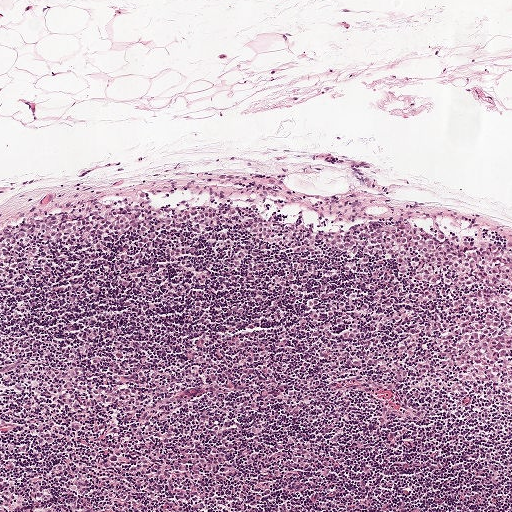
Lymph node section stained with H&E, from a whole-slide image of a breast-cancer sentinel node. Magnification about 5×, about 1 mm across the frame.
Tumour region outline (a closed clockwise path, crop pixels): (169, 184), (240, 186), (336, 221), (477, 232), (511, 246), (511, 426), (306, 351), (289, 323), (296, 303), (370, 302), (358, 282), (317, 263), (81, 250), (0, 273), (0, 221).
Tumour covers about 20% of the frame.